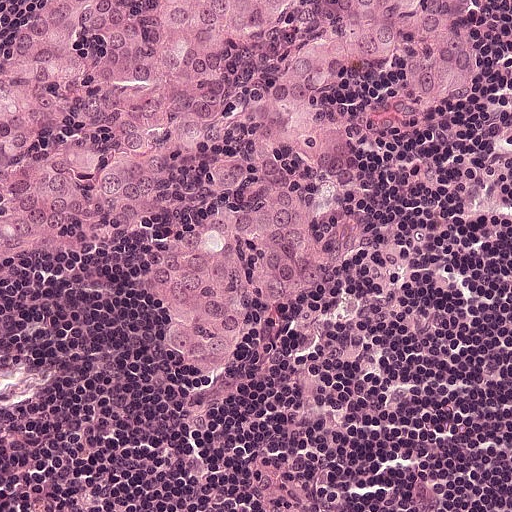
This is a crop of a whole-slide image: an H&E-stained breast-cancer sentinel lymph node section at roughly 20× magnification (the crop spans about 0.25 mm).
Question: Describe where the metastatic carcinoma lies in this crop.
Answer: Tumour region outline (a closed clockwise path, crop pixels): (27, 0), (491, 0), (475, 75), (438, 124), (401, 133), (382, 88), (341, 99), (338, 112), (359, 146), (364, 222), (327, 277), (246, 319), (201, 372), (154, 351), (138, 301), (146, 269), (186, 243), (178, 206), (94, 243), (0, 261), (0, 42).
Tumour covers about 45% of the frame.